Question: 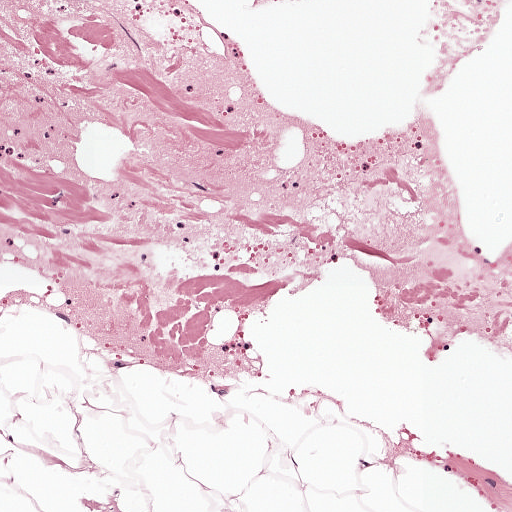
About what magnification does this crop show?

Choices:
 (A) about 10×
 (B) about 20×
 (C) about 40×
 (D) about 2.5×
 (E) about 5×

Answer: (A) about 10×
H&E-stained section of a sentinel lymph node (breast cancer), from a whole-slide image, viewed at about 10×: the field is about 0.5 mm across.